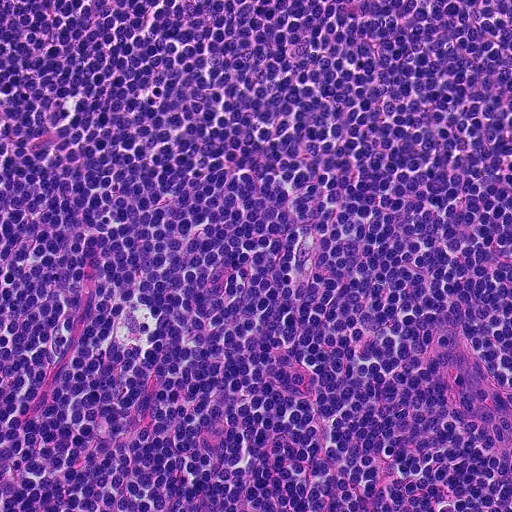
Lymph node section stained with H&E, from a whole-slide image of a breast-cancer sentinel node. Magnification about 20×, about 0.23 mm across the frame.